Lymph node section stained with H&E, from a whole-slide image of a breast-cancer sentinel node. Magnification about 40×, about 0.12 mm across the frame.
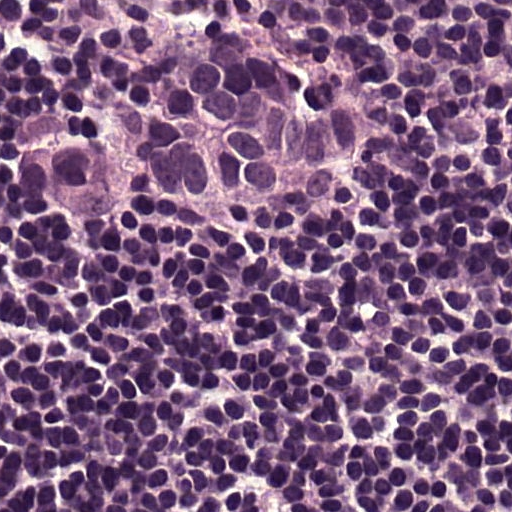
Metastatic tumour outline, simplified to 15 points and listed clockwise in crop pixels (x, y): (201, 9), (240, 29), (304, 44), (318, 58), (348, 122), (316, 181), (124, 178), (56, 199), (0, 177), (7, 136), (56, 130), (121, 107), (145, 27), (156, 16), (178, 22).
About 15% of the image area is annotated as tumour.